Image:
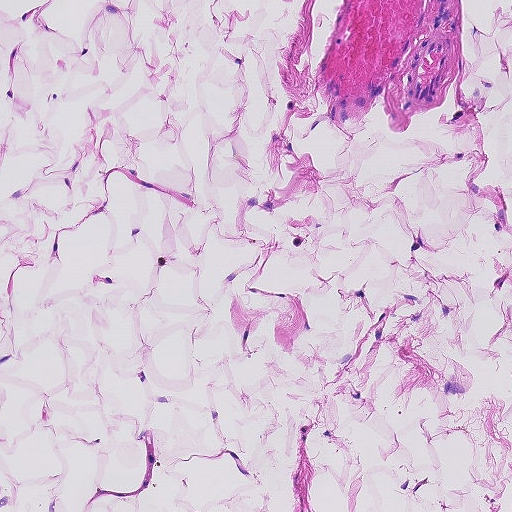
Lymph node section stained with H&E, from a whole-slide image of a breast-cancer sentinel node. Magnification about 10×, about 0.46 mm across the frame.
Question:
Does this lymph node field contain metastatic tumour?
Answer:
No. No metastatic tumour is outlined in this field.